Question: 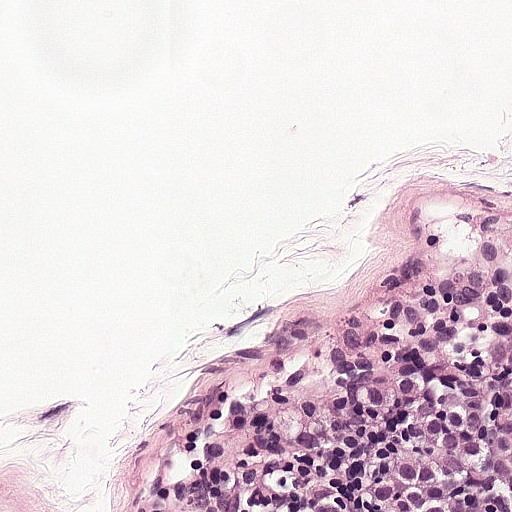
This is a crop of a whole-slide image: an H&E-stained breast-cancer sentinel lymph node section at roughly 20× magnification (the crop spans about 0.25 mm).
Roughly what share of this field is metastatic tumour?

Choices:
 (A) about 50% or more
 (B) none: no tumour is outlined
 (C) about 10% to 20%
 (D) about 5% or less
 (E) about 25% to 45%

Answer: (E) about 25% to 45%
About 30% of the field is tumour.
The outlined metastatic tumour's edge, as a closed clockwise path of 6 points: (510, 214), (511, 511), (141, 511), (226, 376), (320, 270), (410, 228).
Question: 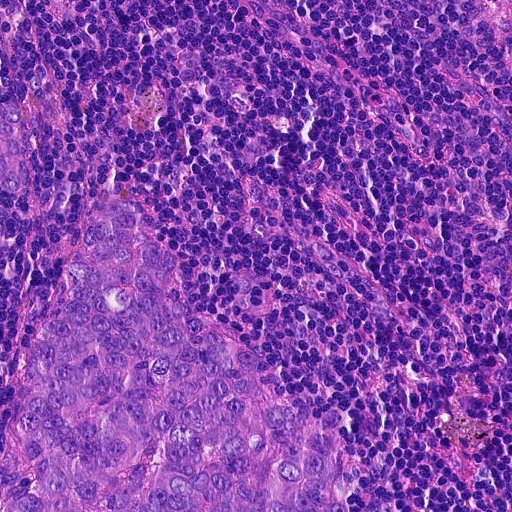
A 0.23-mm field of an H&E-stained sentinel lymph node from a breast-cancer patient (whole-slide image), shown at about 20×.
Roughly what share of this field is metastatic tumour?

Choices:
 (A) about 10% to 20%
 (B) about 5% or less
 (C) about 50% or more
 (D) about 25% to 45%
 (E) none: no tumour is outlined

Answer: (D) about 25% to 45%
About 25% of the field is tumour.
Boundaries of two metastatic tumour regions, simplified and listed clockwise, largest first: region 1: (104, 195), (131, 198), (186, 292), (302, 408), (340, 405), (349, 511), (0, 511), (0, 450), (21, 356); region 2: (8, 100), (26, 110), (27, 136), (34, 160), (34, 186), (9, 192), (0, 187), (0, 104).
Question: 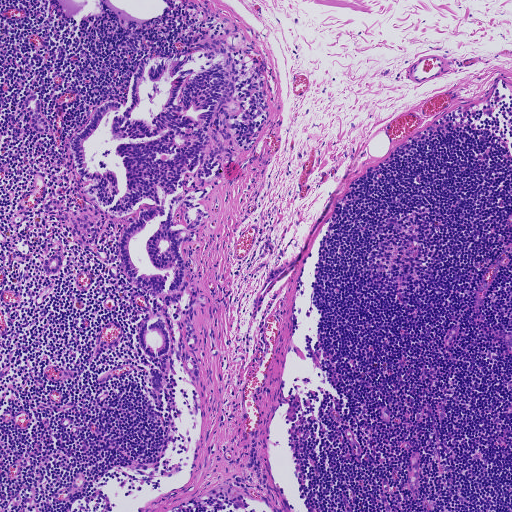
This is a crop of a whole-slide image: an H&E-stained breast-cancer sentinel lymph node section at roughly 5× magnification (the crop spans about 0.93 mm).
Roughly what share of this field is metastatic tumour?

Choices:
 (A) about 5% or less
 (B) about 25% to 45%
 (C) about 10% to 20%
 (D) none: no tumour is outlined
 (E) about 50% or more

Answer: (C) about 10% to 20%
About 10% of the field is tumour.
Boundaries of eight metastatic tumour regions, simplified and listed clockwise, largest first: region 1: (230, 27), (227, 44), (242, 108), (234, 124), (237, 154), (197, 202), (209, 216), (196, 240), (181, 244), (191, 306), (177, 321), (123, 269), (125, 228), (156, 204), (144, 199), (134, 211), (112, 216), (85, 192), (70, 144), (99, 106), (107, 100), (125, 107), (146, 56), (180, 54); region 2: (160, 311), (171, 336), (171, 346), (166, 384), (162, 393), (157, 394), (153, 389), (149, 371), (151, 367), (160, 371), (161, 360), (148, 357), (142, 350), (138, 340), (141, 322), (146, 316); region 3: (86, 209), (99, 227), (99, 234), (88, 243), (81, 241), (72, 225), (80, 212); region 4: (37, 95), (41, 101), (40, 109), (49, 121), (51, 129), (45, 133), (37, 133), (32, 128), (29, 114), (24, 108), (23, 100), (29, 96); region 5: (186, 351), (196, 358), (199, 367), (199, 376), (196, 384), (184, 370); region 6: (50, 197), (58, 199), (64, 204), (61, 211), (69, 213), (70, 220), (63, 223), (57, 218), (60, 212), (53, 213), (45, 211), (45, 203); region 7: (60, 251), (62, 260), (62, 266), (59, 272), (50, 275), (44, 271), (43, 264), (48, 258); region 8: (186, 318), (194, 324), (196, 333), (197, 343), (194, 351), (188, 346), (184, 337).
Question: 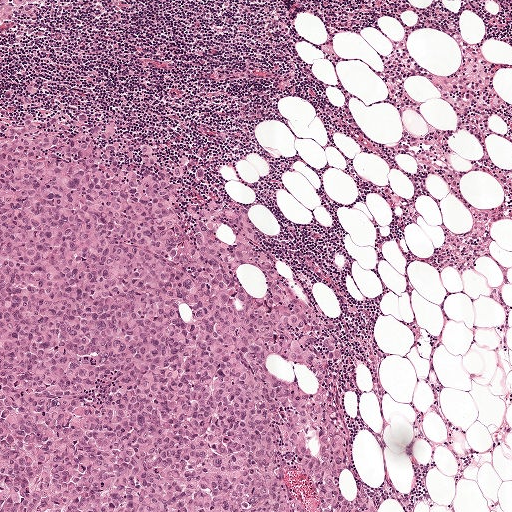
This is a crop of a whole-slide image: an H&E-stained breast-cancer sentinel lymph node section at roughly 5× magnification (the crop spans about 1 mm).
Roughly what share of this field is metastatic tumour?

Choices:
 (A) none: no tumour is outlined
 (B) about 5% or less
 (C) about 50% or more
 (D) about 10% to 20%
 (E) about 25% to 45%

Answer: (E) about 25% to 45%
About 45% of the field is tumour.
Outlines of two tumour regions, largest first (closed clockwise paths, crop pixels): region 1: (0, 88), (113, 117), (221, 173), (269, 221), (354, 348), (351, 440), (380, 511), (0, 511); region 2: (0, 0), (80, 0), (32, 20), (20, 29), (0, 47).